Question: 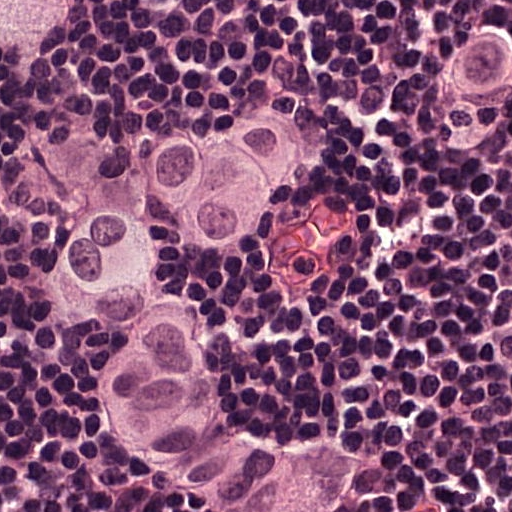
This is a crop of a whole-slide image: an H&E-stained breast-cancer sentinel lymph node section at roughly 40× magnification (the crop spans about 0.12 mm).
Roughly what share of this field is metastatic tumour?

Choices:
 (A) about 10% to 20%
 (B) about 25% to 45%
 (C) about 5% or less
 (D) none: no tumour is outlined
 (E) about 50% or more

Answer: (B) about 25% to 45%
About 30% of the field is tumour.
Two metastatic tumour regions, each outlined as a closed clockwise path in crop pixels (x, y), largest first: region 1: (490, 21), (511, 33), (511, 74), (462, 124), (403, 102), (340, 108), (253, 218), (203, 243), (143, 230), (153, 280), (193, 311), (231, 390), (278, 418), (331, 421), (356, 452), (350, 490), (322, 504), (168, 496), (31, 315), (34, 268), (90, 180), (146, 140); region 2: (0, 0), (74, 0), (68, 11), (68, 33), (53, 58), (40, 58), (0, 64).